Question: 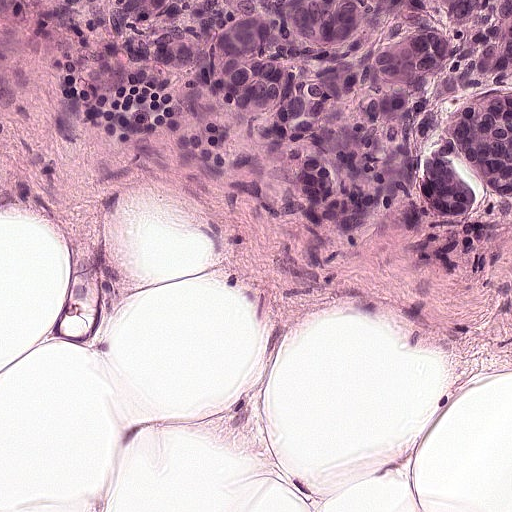
This is a crop of a whole-slide image: an H&E-stained breast-cancer sentinel lymph node section at roughly 20× magnification (the crop spans about 0.25 mm).
Roughly what share of this field is metastatic tumour?

Choices:
 (A) about 50% or more
 (B) about 25% to 45%
 (C) about 10% to 20%
 (D) about 5% or less
 (E) none: no tumour is outlined

Answer: (B) about 25% to 45%
About 40% of the field is tumour.
Metastatic tumour outline, simplified to 6 points and listed clockwise in crop pixels (x, y): (0, 0), (511, 0), (511, 272), (337, 250), (116, 145), (2, 104).